H&E-stained section of a sentinel lymph node (breast cancer), from a whole-slide image, viewed at about 2.5×: the field is about 1.9 mm across.
Image:
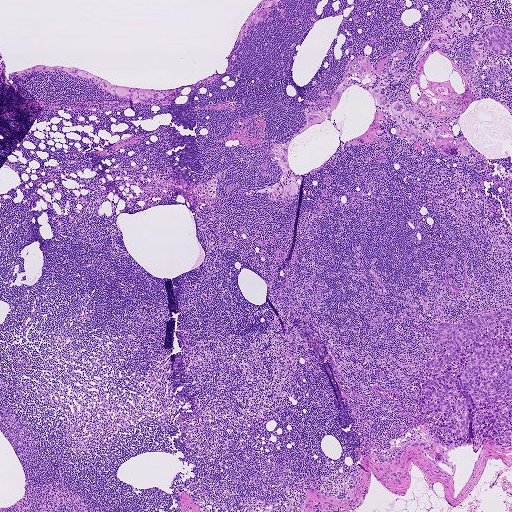
Question:
Does this lymph node field contain metastatic tumour?
Answer:
Yes.
Boundaries of two metastatic tumour regions, simplified and listed clockwise, largest first: region 1: (510, 307), (511, 447), (486, 443), (474, 452), (472, 443), (453, 449), (439, 444), (425, 424), (416, 426), (411, 419), (417, 385), (430, 378), (428, 361), (441, 357), (434, 344), (437, 325), (473, 322), (469, 313), (484, 315); region 2: (497, 25), (511, 29), (511, 55), (500, 57), (489, 52), (482, 45), (482, 32), (486, 27).
The annotated tumour makes up about 5% of the crop.